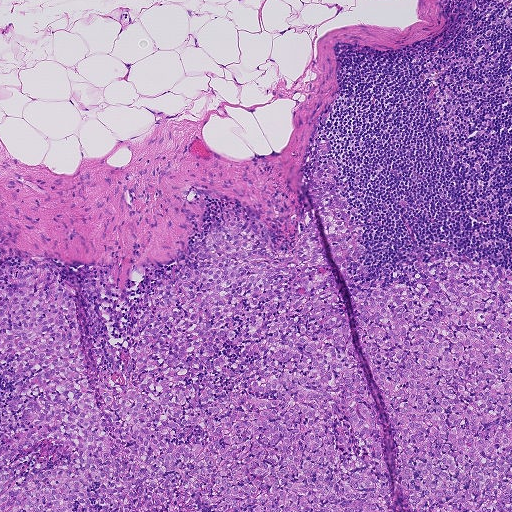
A 0.93-mm field of an H&E-stained sentinel lymph node from a breast-cancer patient (whole-slide image), shown at about 5×.
Tumour region outline (a closed clockwise path, crop pixels): (323, 137), (363, 231), (350, 292), (413, 285), (418, 260), (508, 269), (511, 511), (0, 511), (0, 446), (37, 428), (7, 406), (19, 393), (0, 360), (0, 264), (59, 267), (94, 384), (123, 388), (149, 296), (207, 262), (191, 245), (246, 220), (275, 257), (291, 248).
About 45% of this field is tumour.